Image:
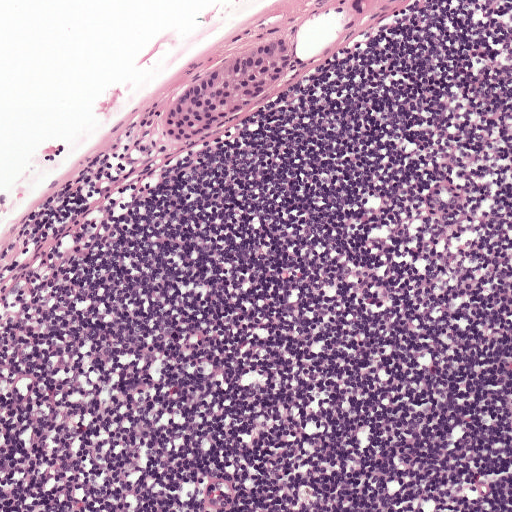
Lymph node section stained with H&E, from a whole-slide image of a breast-cancer sentinel node. Magnification about 10×, about 0.5 mm across the frame.
Question:
Where is the metastatic tumour in this field?
Answer:
One metastatic tumour region; its boundary, reduced to 10 corners and listed clockwise: (282, 36), (290, 42), (288, 73), (236, 115), (190, 142), (166, 138), (161, 123), (176, 99), (193, 79), (251, 38).
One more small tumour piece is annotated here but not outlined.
Tumour covers about 5% of the frame.